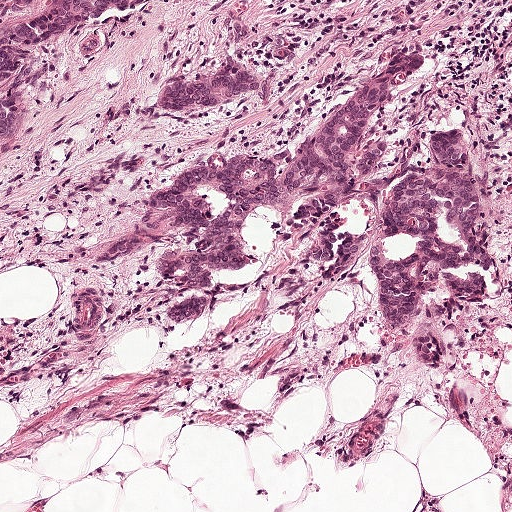
A 0.5-mm field of an H&E-stained sentinel lymph node from a breast-cancer patient (whole-slide image), shown at about 10×.
Outlines of four tumour regions, largest first (closed clockwise paths, crop pixels): region 1: (404, 50), (422, 54), (368, 126), (389, 145), (373, 176), (337, 178), (247, 210), (251, 274), (204, 275), (208, 317), (179, 329), (164, 320), (168, 289), (158, 272), (160, 262), (189, 252), (188, 241), (141, 204), (191, 160), (280, 150), (384, 60); region 2: (462, 118), (495, 256), (495, 287), (476, 293), (453, 280), (433, 291), (442, 322), (438, 360), (416, 358), (409, 334), (385, 318), (374, 283), (374, 242), (392, 250), (410, 237), (405, 225), (390, 221), (386, 201), (388, 186), (406, 162), (431, 148), (426, 124); region 3: (0, 0), (187, 0), (176, 14), (64, 66), (52, 82), (34, 138), (26, 148), (2, 162); region 4: (224, 59), (252, 68), (271, 78), (270, 89), (266, 93), (191, 114), (165, 112), (158, 106), (156, 102), (165, 84).
About 20% of the image area is annotated as tumour.